H&E-stained section of a sentinel lymph node (breast cancer), from a whole-slide image, viewed at about 10×: the field is about 0.46 mm across.
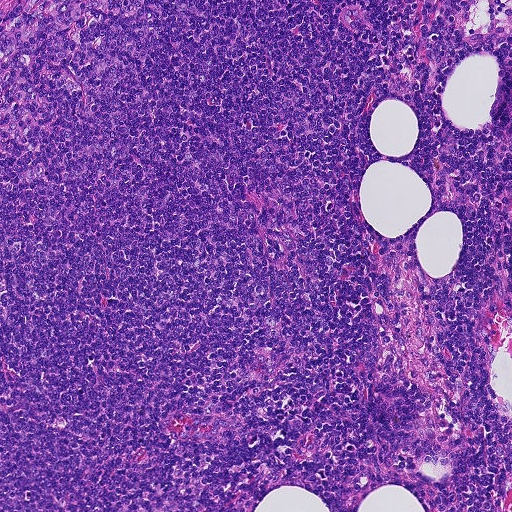
Question: Does this lymph node field contain metastatic tumour?
Answer: No: no metastatic tumour is outlined anywhere in this field.